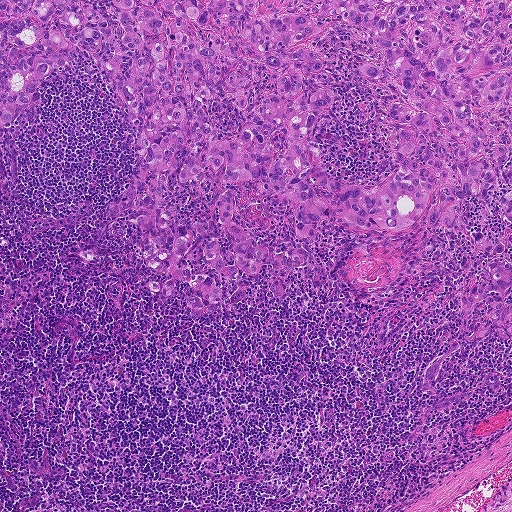
Lymph node section stained with H&E, from a whole-slide image of a breast-cancer sentinel node. Magnification about 5×, about 0.93 mm across the frame.
Metastatic tumour is annotated in this field.
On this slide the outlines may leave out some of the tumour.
Boundaries of two metastatic tumour regions, simplified and listed clockwise, largest first: region 1: (0, 0), (511, 0), (511, 223), (498, 182), (447, 230), (296, 239), (300, 202), (232, 185), (320, 289), (207, 266), (236, 256), (216, 220), (224, 164), (184, 184), (181, 148), (164, 192), (223, 296), (194, 317), (187, 284), (150, 289), (105, 210), (144, 154), (77, 46), (4, 129); region 2: (511, 227), (511, 290), (507, 302), (511, 300), (511, 340), (500, 341), (492, 324), (492, 305), (487, 301), (489, 308), (484, 312), (475, 310), (468, 321), (464, 317), (462, 298), (470, 288), (493, 284), (486, 266), (493, 256), (475, 248), (472, 242), (475, 230), (500, 236).
The annotated tumour makes up about 40% of the crop.